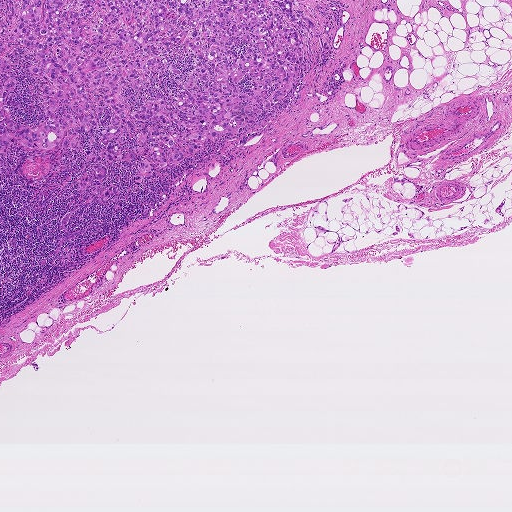
Lymph node section stained with H&E, from a whole-slide image of a breast-cancer sentinel node. Magnification about 2.5×, about 1.9 mm across the frame.
This field holds annotated metastatic tumour.
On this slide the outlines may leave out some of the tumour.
Outlines of two tumour regions, largest first (closed clockwise paths, crop pixels): region 1: (0, 0), (295, 0), (315, 26), (297, 28), (311, 43), (299, 79), (269, 109), (252, 104), (240, 133), (137, 186), (144, 158), (111, 164), (103, 185), (118, 186), (120, 211), (93, 184), (81, 192), (96, 176), (87, 149), (106, 146), (100, 126), (72, 149), (0, 154); region 2: (0, 158), (8, 165), (11, 170), (11, 176), (9, 178), (5, 177), (5, 171), (5, 168), (3, 165), (0, 167).
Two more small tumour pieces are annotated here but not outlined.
About 15% of the image area is annotated as tumour.